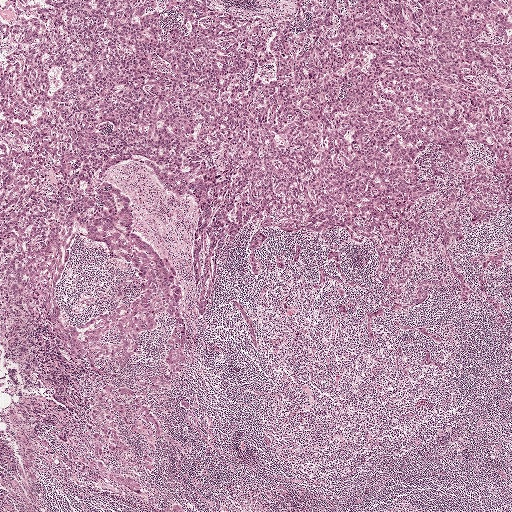
This is a crop of a whole-slide image: an H&E-stained breast-cancer sentinel lymph node section at roughly 2.5× magnification (the crop spans about 2.0 mm).
This field holds annotated metastatic tumour.
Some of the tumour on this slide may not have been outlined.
Metastatic tumour outline, simplified to 21 points and listed clockwise in crop pixels (x, y): (96, 0), (215, 0), (283, 20), (294, 0), (488, 0), (454, 68), (470, 162), (424, 152), (435, 187), (394, 244), (255, 222), (220, 241), (202, 315), (194, 203), (143, 160), (121, 165), (106, 177), (172, 266), (175, 323), (64, 199), (53, 45).
The annotated tumour makes up about 35% of the crop.